Question: 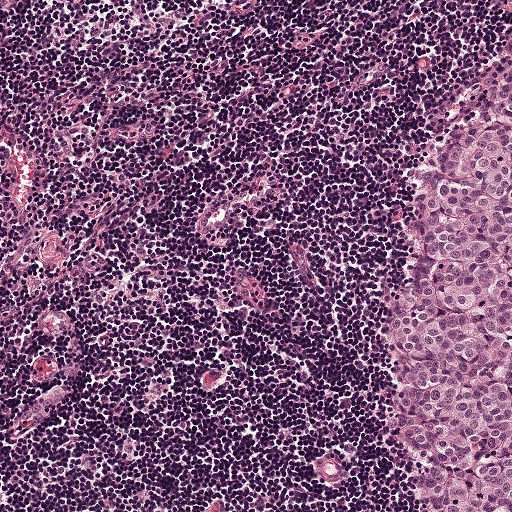
Lymph node section stained with H&E, from a whole-slide image of a breast-cancer sentinel node. Magnification about 10×, about 0.5 mm across the frame.
Roughly what share of this field is metastatic tumour?

Choices:
 (A) none: no tumour is outlined
 (B) about 25% to 45%
 (C) about 5% or less
 (D) about 10% to 20%
 (E) about 50% or more

Answer: (D) about 10% to 20%
About 20% of the field is tumour.
Metastatic tumour outline, simplified to 8 points and listed clockwise in crop pixels (x, y): (511, 11), (511, 511), (416, 511), (380, 337), (388, 205), (407, 152), (454, 94), (473, 42).